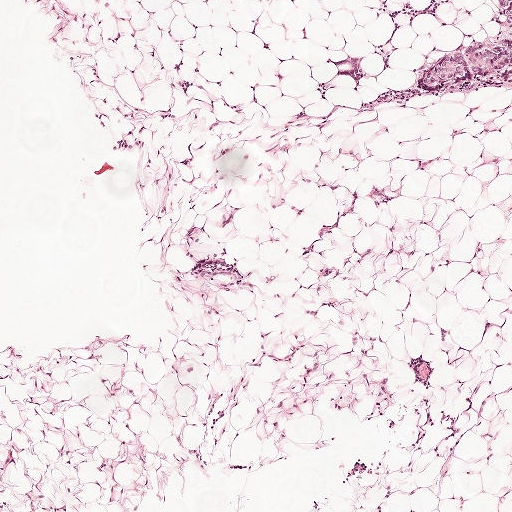
Lymph node section stained with H&E, from a whole-slide image of a breast-cancer sentinel node. Magnification about 5×, about 1 mm across the frame.
Question: Show where the tumour is in this image.
Answer: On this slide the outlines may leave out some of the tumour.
Metastatic tumour outline, simplified to 13 points and listed clockwise in crop pixels (x, y): (412, 0), (511, 0), (511, 94), (480, 106), (470, 106), (438, 99), (403, 75), (403, 64), (411, 48), (430, 34), (462, 24), (494, 5), (494, 2).
About 5% of the image area is annotated as tumour.